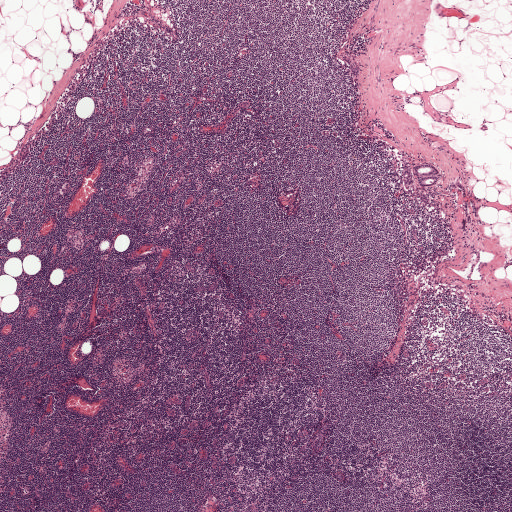
H&E-stained section of a sentinel lymph node (breast cancer), from a whole-slide image, viewed at about 2.5×: the field is about 2.0 mm across.
Boundaries of four metastatic tumour regions, simplified and listed clockwise, largest first: region 1: (429, 163), (436, 166), (442, 175), (437, 184), (421, 187), (416, 183), (413, 167); region 2: (405, 165), (410, 167), (413, 178), (413, 182), (407, 186), (404, 184), (403, 172); region 3: (343, 56), (345, 57), (355, 65), (359, 69), (360, 72), (360, 75), (357, 76), (352, 74), (347, 63), (342, 58); region 4: (419, 195), (424, 195), (427, 197), (428, 202), (428, 204), (424, 204), (420, 199), (418, 196).
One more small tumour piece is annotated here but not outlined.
Under 5% of this field is tumour.